Question: 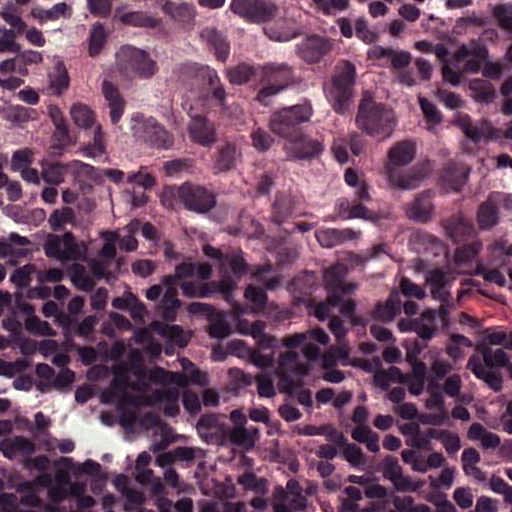
At roughly what magnification is this field shown?

Choices:
 (A) about 5×
 (B) about 20×
 (C) about 40×
 (D) about 10×
 (E) about 2.5×

Answer: (C) about 40×
This is a crop of a whole-slide image: an H&E-stained breast-cancer sentinel lymph node section at roughly 40× magnification (the crop spans about 0.12 mm).
Metastatic tumour outline, simplified to 12 points and listed clockwise in crop pixels (x, y): (328, 0), (375, 20), (436, 72), (507, 172), (511, 264), (394, 316), (333, 312), (312, 299), (259, 230), (117, 117), (99, 72), (114, 1).
About 35% of this field is tumour.